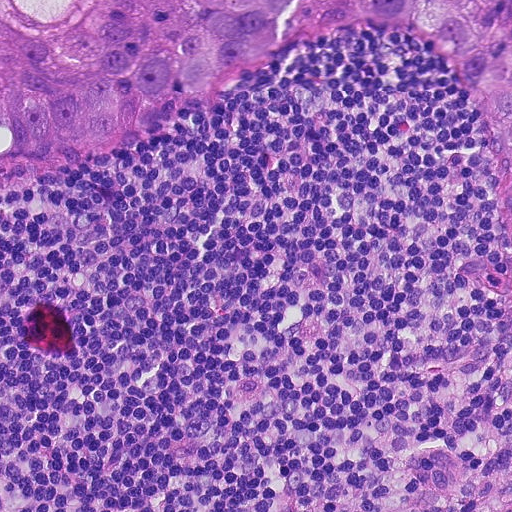
A 0.23-mm field of an H&E-stained sentinel lymph node from a breast-cancer patient (whole-slide image), shown at about 20×.
Tumour region outline (a closed clockwise path, crop pixels): (0, 0), (511, 0), (511, 253), (490, 150), (454, 73), (431, 40), (396, 20), (312, 44), (169, 134), (0, 191).
Tumour covers about 20% of the frame.